Lymph node section stained with H&E, from a whole-slide image of a breast-cancer sentinel node. Magnification about 20×, about 0.25 mm across the frame.
Question: 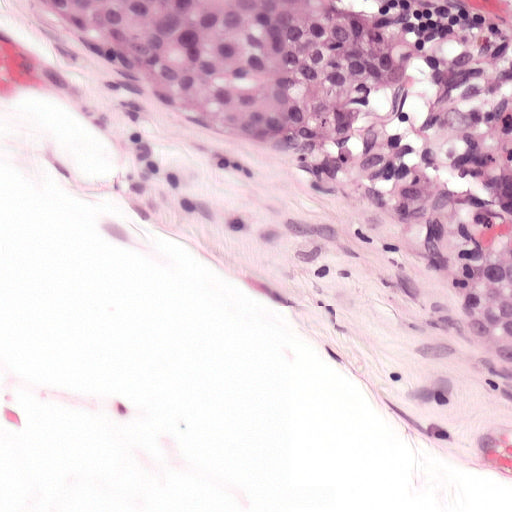
About how much of this crop is taken up by metastatic carcinoma?

Choices:
 (A) about 25% to 45%
 (B) about 5% or less
 (C) about 50% or more
 (D) none: no tumour is outlined
 (E) about 10% to 20%

Answer: (E) about 10% to 20%
About 20% of the field is tumour.
Two metastatic tumour regions, each outlined as a closed clockwise path in crop pixels (x, y), largest first: region 1: (29, 0), (392, 0), (421, 54), (398, 100), (316, 165), (267, 157), (124, 92), (82, 64); region 2: (511, 235), (511, 394), (471, 373), (454, 324), (462, 270), (498, 236).